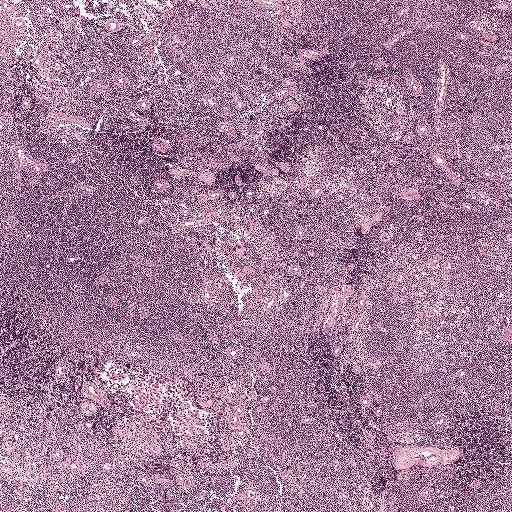
Lymph node section stained with H&E, from a whole-slide image of a breast-cancer sentinel node. Magnification about 2.5×, about 2.0 mm across the frame.
Boundaries of two metastatic tumour regions, simplified and listed clockwise, largest first: region 1: (111, 365), (130, 366), (138, 372), (171, 378), (186, 386), (192, 393), (189, 402), (216, 420), (218, 434), (216, 439), (211, 440), (208, 432), (200, 441), (186, 439), (176, 429), (172, 416), (166, 418), (152, 410), (144, 413), (133, 408), (130, 393), (113, 388), (106, 378), (104, 373); region 2: (141, 419), (163, 422), (168, 425), (167, 432), (164, 433), (155, 429), (138, 430), (136, 425).
Under 5% of the image area is annotated as tumour.